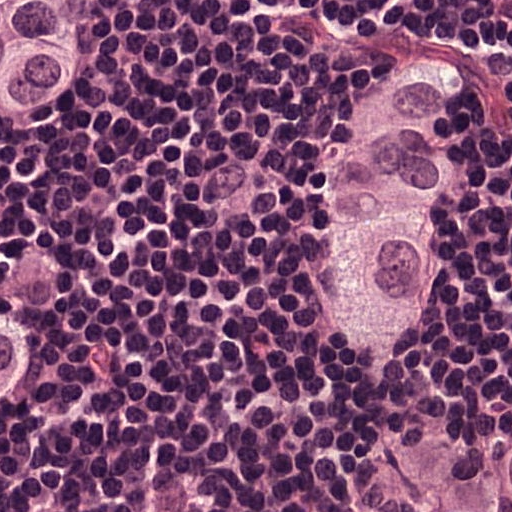
This is a crop of a whole-slide image: an H&E-stained breast-cancer sentinel lymph node section at roughly 40× magnification (the crop spans about 0.12 mm).
Outlines of four tumour regions, largest first (closed clockwise paths, crop pixels): region 1: (415, 20), (475, 42), (489, 79), (489, 129), (412, 351), (406, 360), (337, 366), (293, 313), (290, 198), (303, 163); region 2: (0, 0), (92, 0), (102, 29), (102, 51), (81, 82), (49, 112), (3, 112); region 3: (511, 439), (511, 511), (427, 511), (437, 498), (437, 492), (443, 482), (449, 476), (484, 451), (490, 451), (499, 442); region 4: (0, 301), (34, 313), (39, 313), (39, 332), (37, 335), (37, 345), (31, 354), (31, 367), (21, 373), (21, 379), (18, 379), (9, 395), (0, 396).
Tumour covers about 25% of the frame.